Image:
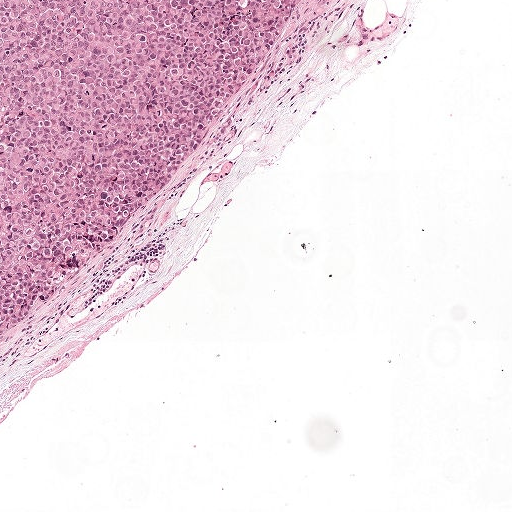
A 1-mm field of an H&E-stained sentinel lymph node from a breast-cancer patient (whole-slide image), shown at about 5×.
Question:
Show where the tumour is in this image.
Answer:
Metastatic tumour outline, simplified to 5 points and listed clockwise in crop pixels (x, y): (0, 0), (303, 0), (223, 104), (164, 129), (2, 362).
About 20% of the image area is annotated as tumour.